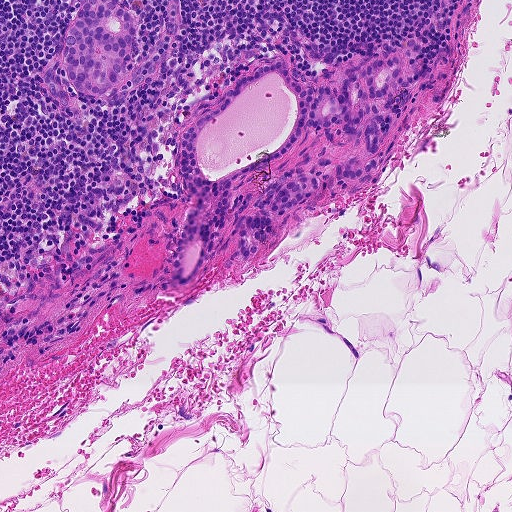
H&E-stained section of a sentinel lymph node (breast cancer), from a whole-slide image, viewed at about 10×: the field is about 0.46 mm across.
Outlines of four tumour regions, largest first (closed clockwise paths, crop pixels): region 1: (400, 58), (397, 82), (370, 102), (385, 116), (381, 148), (358, 152), (341, 124), (305, 130), (286, 156), (230, 186), (228, 212), (210, 230), (204, 263), (185, 286), (173, 270), (194, 198), (180, 178), (182, 134), (236, 78), (271, 60), (288, 60), (304, 89), (339, 91), (367, 63); region 2: (76, 0), (118, 0), (123, 8), (138, 16), (138, 25), (128, 70), (129, 78), (110, 94), (101, 97), (84, 95), (72, 84), (64, 68), (64, 35), (79, 4); region 3: (298, 168), (318, 180), (316, 198), (286, 216), (278, 218), (270, 214), (274, 222), (274, 232), (270, 239), (262, 243), (254, 258), (246, 260), (240, 255), (234, 238), (229, 236), (233, 223), (239, 218), (256, 212), (254, 206), (261, 191), (290, 169); region 4: (375, 158), (377, 163), (376, 170), (354, 181), (335, 179), (336, 163), (343, 165), (346, 168), (354, 170).
About 10% of the image area is annotated as tumour.